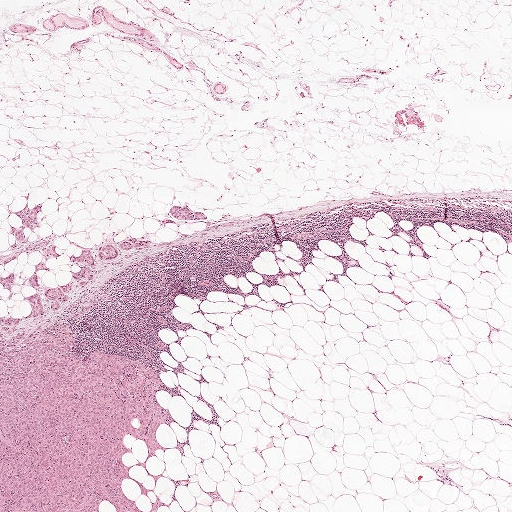
H&E-stained section of a sentinel lymph node (breast cancer), from a whole-slide image, viewed at about 2.5×: the field is about 2.0 mm across.
Boundaries of three metastatic tumour regions, simplified and listed clockwise, largest first: region 1: (0, 315), (18, 317), (12, 333), (64, 325), (76, 336), (77, 353), (132, 356), (156, 371), (162, 387), (156, 401), (177, 421), (156, 425), (154, 434), (165, 447), (184, 441), (184, 455), (155, 449), (145, 461), (151, 472), (164, 472), (154, 486), (134, 464), (148, 454), (146, 440), (126, 434), (128, 472), (153, 489), (143, 494), (130, 478), (121, 482), (124, 493), (148, 511), (115, 511), (104, 500), (99, 511), (0, 511); region 2: (186, 201), (193, 210), (201, 210), (204, 212), (205, 217), (203, 219), (179, 219), (170, 213), (170, 206), (186, 203); region 3: (170, 217), (176, 220), (177, 224), (173, 223), (169, 223), (167, 224), (162, 224), (160, 223), (160, 220), (162, 219).
One more annotated tumour region covers under 5% of the frame and lies mostly in its left half.
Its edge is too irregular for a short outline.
About 10% of this field is tumour.